Image:
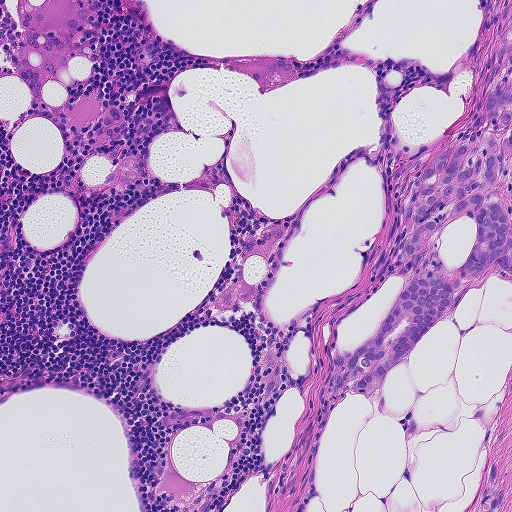
This is a crop of a whole-slide image: an H&E-stained breast-cancer sentinel lymph node section at roughly 10× magnification (the crop spans about 0.46 mm).
Question:
Is there metastatic carcinoma in this field?
Answer:
Yes.
Boundaries of two metastatic tumour regions, simplified and listed clockwise, largest first: region 1: (511, 0), (511, 282), (488, 275), (464, 291), (390, 374), (383, 410), (413, 407), (418, 420), (439, 424), (405, 441), (402, 428), (358, 395), (324, 400), (333, 344), (359, 349), (396, 307), (407, 280), (394, 273), (401, 205), (427, 157), (478, 111), (495, 72), (504, 2); region 2: (496, 458), (501, 496), (498, 511), (475, 511), (476, 496), (487, 469).
The annotated tumour makes up about 10% of the crop.